Question: 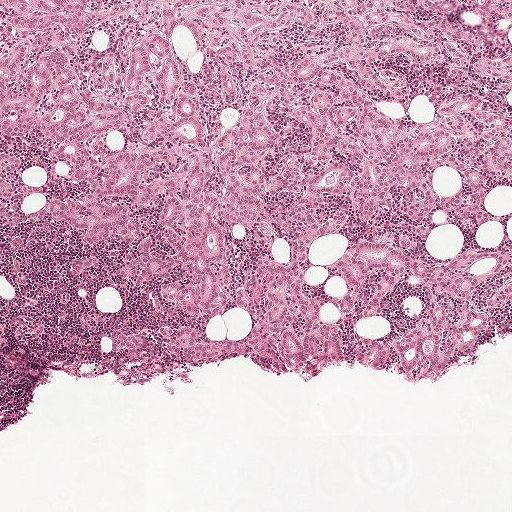
At roughly what magnification is this field shown?

Choices:
 (A) about 10×
 (B) about 5×
 (C) about 40×
 (D) about 20×
 (E) about 2.5×

Answer: (B) about 5×
H&E-stained section of a sentinel lymph node (breast cancer), from a whole-slide image, viewed at about 5×: the field is about 1 mm across.